Question: 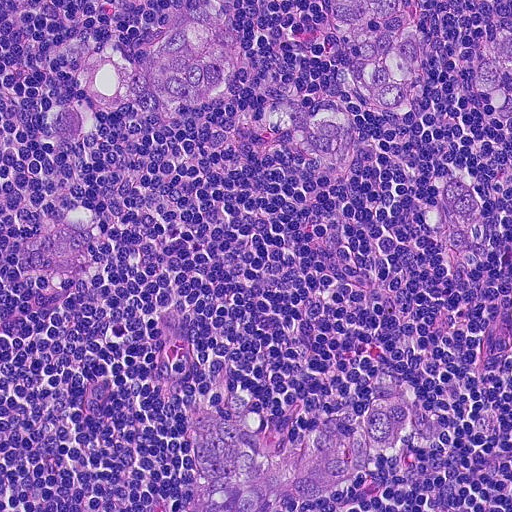
This is a crop of a whole-slide image: an H&E-stained breast-cancer sentinel lymph node section at roughly 20× magnification (the crop spans about 0.23 mm).
Estimate the proportion of this field that is metastatic tumour.

Choices:
 (A) about 25% to 45%
 (B) about 5% or less
 (C) about 10% to 20%
 (D) about 50% or more
 (E) none: no tumour is outlined

Answer: (C) about 10% to 20%
About 15% of the field is tumour.
Outlines of four tumour regions, largest first (closed clockwise paths, crop pixels): region 1: (186, 394), (264, 424), (268, 452), (374, 401), (405, 400), (407, 430), (390, 452), (342, 484), (278, 511), (182, 511), (204, 466), (186, 413); region 2: (188, 0), (224, 0), (240, 42), (240, 70), (226, 94), (200, 105), (172, 103), (146, 94), (122, 108), (94, 111), (87, 138), (58, 138), (49, 113), (74, 101), (81, 90), (80, 63), (100, 44), (128, 47), (144, 68), (163, 48); region 3: (319, 0), (407, 0), (417, 62), (417, 90), (407, 116), (379, 119), (356, 104), (342, 77); region 4: (498, 0), (511, 0), (511, 94), (504, 97), (477, 96), (475, 72).